Image:
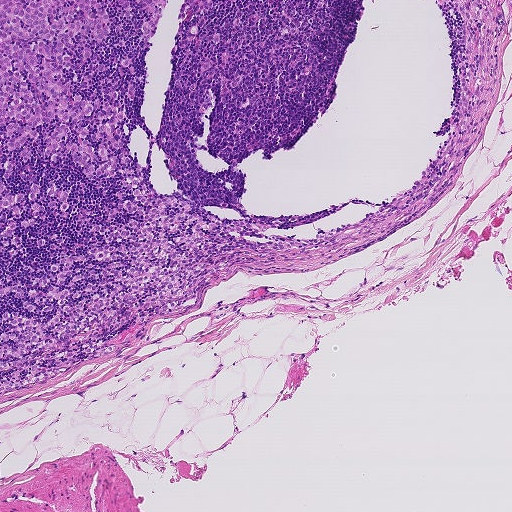
Lymph node section stained with H&E, from a whole-slide image of a breast-cancer sentinel node. Magnification about 5×, about 0.93 mm across the frame.
Question:
Show where the tumour is in this image.
Answer:
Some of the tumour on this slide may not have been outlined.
Tumour region outline (a closed clockwise path, crop pixels): (0, 0), (169, 0), (146, 42), (136, 76), (130, 146), (152, 189), (216, 215), (252, 222), (274, 218), (281, 228), (274, 237), (286, 237), (310, 236), (344, 224), (398, 198), (424, 174), (446, 131), (458, 62), (459, 27), (455, 17), (443, 19), (434, 0), (510, 0), (511, 30), (472, 146), (455, 179), (429, 206), (381, 236), (346, 250), (289, 264), (233, 268), (205, 292), (198, 309), (190, 314), (153, 320), (149, 338), (141, 343), (0, 400).
The annotated tumour makes up about 35% of the crop.